Image:
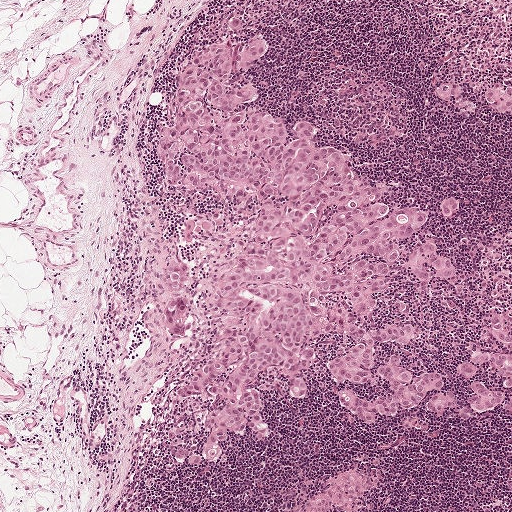
This is a crop of a whole-slide image: an H&E-stained breast-cancer sentinel lymph node section at roughly 5× magnification (the crop spans about 1 mm).
Question:
Does this lymph node field contain metastatic tumour?
Answer:
Yes.
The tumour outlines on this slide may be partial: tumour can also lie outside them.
Outlines of eight tumour regions, largest first (closed clockwise paths, crop pixels): region 1: (239, 17), (270, 43), (249, 107), (283, 119), (286, 144), (310, 119), (394, 212), (431, 215), (415, 244), (437, 241), (458, 281), (430, 288), (395, 266), (421, 337), (377, 357), (440, 369), (445, 386), (362, 422), (340, 393), (392, 388), (332, 373), (353, 344), (334, 332), (311, 399), (268, 389), (264, 442), (246, 424), (229, 460), (183, 464), (166, 440), (198, 407), (179, 394), (210, 358), (238, 224), (170, 187), (157, 154), (187, 78); region 2: (479, 350), (482, 351), (491, 350), (500, 351), (509, 354), (511, 353), (511, 388), (509, 387), (504, 383), (503, 376), (500, 375), (497, 372), (494, 365), (487, 364), (484, 366), (479, 374), (477, 375), (473, 377), (471, 377), (466, 375), (460, 370), (460, 367), (460, 363), (465, 360), (470, 360), (471, 359), (472, 359), (472, 354), (474, 352); region 3: (178, 270), (186, 275), (186, 294), (191, 302), (191, 310), (186, 333), (182, 337), (178, 337), (165, 324), (169, 296), (164, 281), (165, 275), (172, 271); region 4: (476, 382), (484, 382), (511, 395), (511, 412), (502, 406), (495, 406), (473, 420), (465, 422), (462, 420), (470, 392), (473, 390), (473, 384); region 5: (511, 85), (511, 119), (507, 114), (494, 110), (485, 101), (485, 93), (488, 91), (496, 87); region 6: (454, 390), (456, 395), (456, 407), (440, 411), (435, 410), (429, 406), (430, 397), (440, 391), (445, 393); region 7: (453, 80), (462, 86), (462, 96), (458, 101), (451, 102), (435, 96), (435, 92), (437, 87), (447, 89), (450, 88), (446, 84), (448, 82); region 8: (446, 196), (455, 197), (458, 197), (458, 200), (458, 212), (450, 216), (444, 216), (441, 215), (442, 205), (444, 197).
The annotated tumour makes up about 25% of the crop.